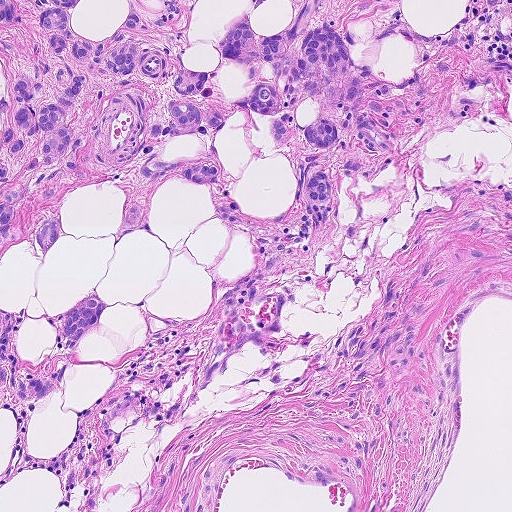
Lymph node section stained with H&E, from a whole-slide image of a breast-cancer sentinel node. Magnification about 10×, about 0.46 mm across the frame.
Two metastatic tumour regions, each outlined as a closed clockwise path in crop pixels (x, y), largest first: region 1: (0, 0), (323, 0), (308, 29), (340, 26), (376, 80), (424, 82), (418, 128), (392, 157), (342, 136), (318, 159), (337, 187), (329, 206), (300, 202), (295, 162), (312, 145), (300, 134), (276, 150), (267, 118), (227, 120), (212, 146), (247, 216), (237, 228), (209, 188), (175, 172), (140, 180), (168, 100), (150, 82), (98, 81), (74, 124), (81, 172), (32, 189), (12, 230), (34, 232), (52, 208), (67, 228), (43, 260), (15, 240), (0, 251); region 2: (94, 289), (104, 308), (94, 328), (80, 334), (73, 360), (61, 382), (46, 404), (0, 409), (0, 310), (14, 313), (24, 306), (30, 317), (50, 315), (72, 307).
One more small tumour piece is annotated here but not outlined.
About 25% of the image area is annotated as tumour.